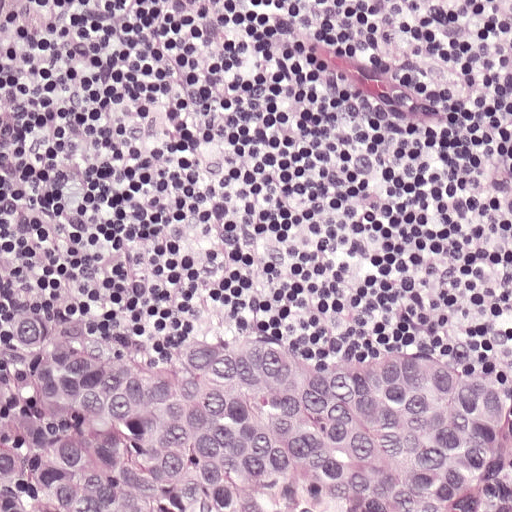
This is a crop of a whole-slide image: an H&E-stained breast-cancer sentinel lymph node section at roughly 20× magnification (the crop spans about 0.25 mm).
Two metastatic tumour regions, each outlined as a closed clockwise path in crop pixels (x, y), largest first: region 1: (134, 273), (300, 320), (508, 329), (511, 511), (0, 511), (0, 303), (31, 286); region 2: (511, 39), (511, 167), (490, 124), (490, 68).
About 40% of this field is tumour.